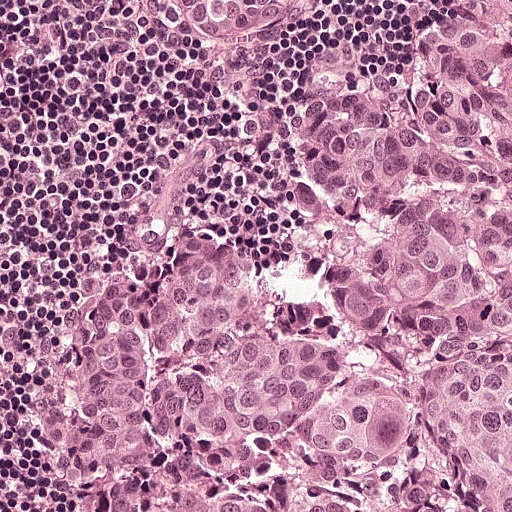
Lymph node section stained with H&E, from a whole-slide image of a breast-cancer sentinel node. Magnification about 20×, about 0.25 mm across the frame.
Question: Describe where the metastatic carcinoma lies in this crop.
Answer: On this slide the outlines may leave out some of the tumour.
Boundaries of two metastatic tumour regions, simplified and listed clockwise, largest first: region 1: (511, 0), (511, 511), (85, 511), (51, 430), (90, 335), (138, 264), (182, 236), (233, 234), (287, 210), (298, 194), (298, 142), (324, 91), (364, 68), (404, 68), (458, 3); region 2: (126, 0), (331, 0), (326, 12), (292, 46), (264, 60), (176, 61), (138, 41).
The annotated tumour makes up about 65% of the crop.